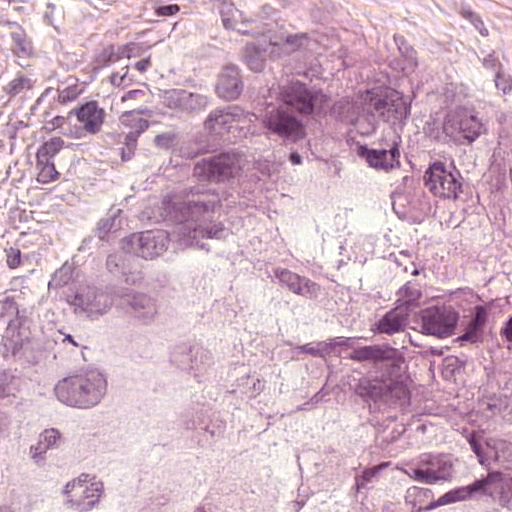
H&E-stained section of a sentinel lymph node (breast cancer), from a whole-slide image, viewed at about 40×: the field is about 0.12 mm across.
Question: Which parts of this field are metastatic tumour? Answer with the outline of each region, in pixels.
Answer: The outlined metastatic tumour's edge, as a closed clockwise path of 9 points: (347, 50), (474, 100), (511, 127), (511, 511), (29, 511), (28, 413), (42, 363), (97, 313), (187, 132).
The annotated tumour makes up about 65% of the crop.